This is a crop of a whole-slide image: an H&E-stained breast-cancer sentinel lymph node section at roughly 20× magnification (the crop spans about 0.26 mm).
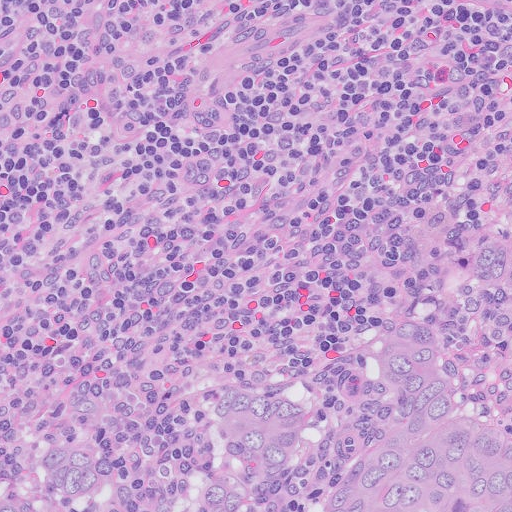
The outlined metastatic tumour's edge, as a closed clockwise path of 12 points: (511, 228), (511, 511), (0, 511), (0, 472), (38, 446), (106, 454), (151, 504), (200, 458), (234, 395), (284, 350), (348, 328), (460, 244).
About 25% of this field is tumour.